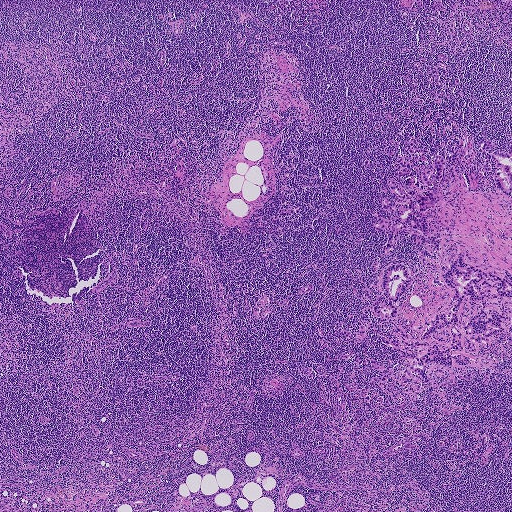
A 1.9-mm field of an H&E-stained sentinel lymph node from a breast-cancer patient (whole-slide image), shown at about 2.5×.
Boundaries of two metastatic tumour regions, simplified and listed clockwise, largest first: region 1: (483, 138), (493, 141), (494, 146), (488, 151), (499, 149), (509, 151), (511, 144), (511, 198), (505, 195), (492, 179), (478, 170), (477, 161), (482, 159), (482, 154), (476, 146); region 2: (281, 206), (283, 206), (285, 208), (288, 208), (291, 206), (297, 209), (299, 211), (297, 213), (281, 216), (278, 215), (278, 211).
One more annotated tumour region covers about 5% of the frame and lies mostly in its right half.
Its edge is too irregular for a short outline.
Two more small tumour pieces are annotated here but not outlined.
About 10% of the image area is annotated as tumour.